A 0.5-mm field of an H&E-stained sentinel lymph node from a breast-cancer patient (whole-slide image), shown at about 10×.
Question: 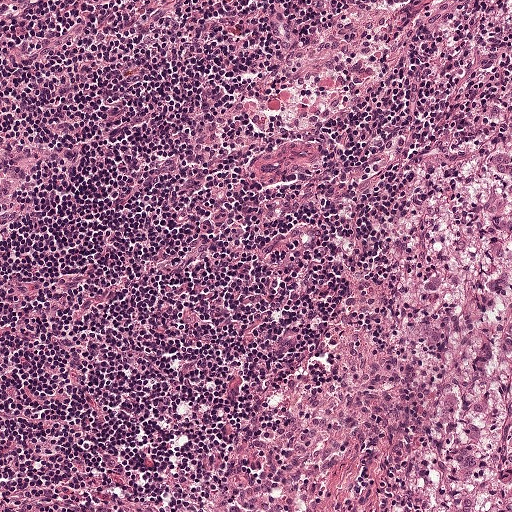
What fraction of the image area is metastatic tumour?

Choices:
 (A) about 10% to 20%
 (B) about 5% or less
 (C) none: no tumour is outlined
 (D) about 25% to 45%
 (E) about 50% or more

Answer: (A) about 10% to 20%
About 15% of the field is tumour.
Metastatic tumour outline, simplified to 7 points and listed clockwise in crop pixels (x, y): (511, 40), (511, 511), (311, 511), (435, 356), (446, 320), (446, 172), (456, 122).